Question: 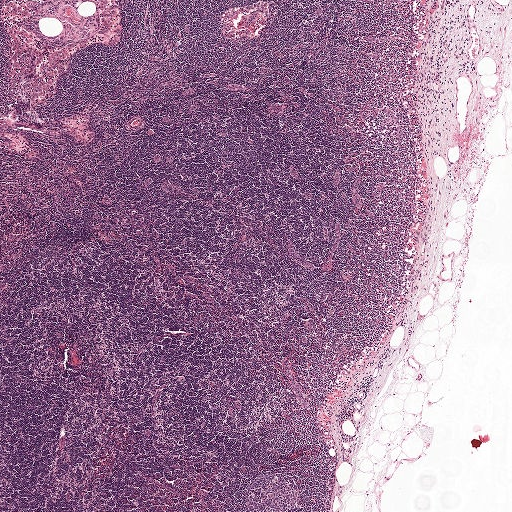
Which magnification is this H&E lymph node field most likely shown at?

Choices:
 (A) about 5×
 (B) about 2.5×
 (C) about 20×
 (D) about 40×
 (E) about 10×

Answer: (B) about 2.5×
Lymph node section stained with H&E, from a whole-slide image of a breast-cancer sentinel node. Magnification about 2.5×, about 2.0 mm across the frame.